Lymph node section stained with H&E, from a whole-slide image of a breast-cancer sentinel node. Magnification about 40×, about 0.12 mm across the frame.
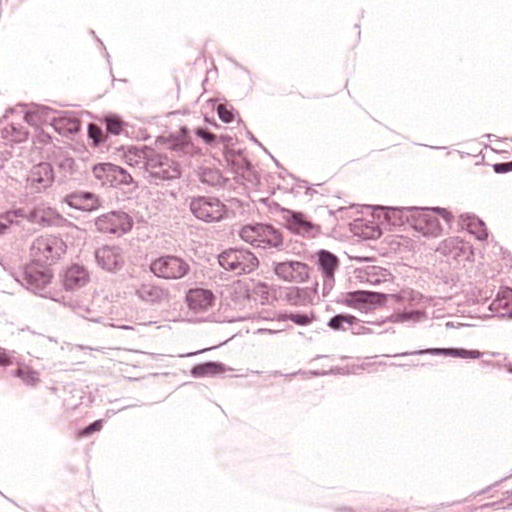
Boundaries of two metastatic tumour regions, simplified and listed clockwise, largest first: region 1: (210, 35), (240, 95), (284, 139), (333, 165), (448, 169), (507, 202), (511, 295), (488, 313), (103, 320), (0, 258), (0, 96), (18, 84), (207, 65); region 2: (0, 306), (33, 321), (33, 324), (40, 328), (62, 335), (66, 343), (66, 365), (73, 372), (76, 397), (59, 391), (18, 384), (0, 376).
Tumour covers about 40% of the frame.